Question: 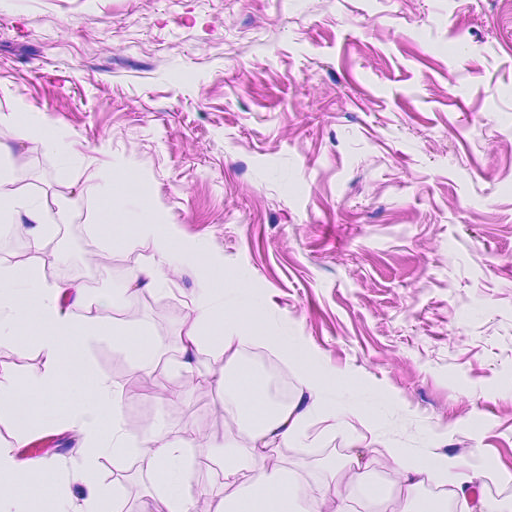
Which magnification is this H&E lymph node field most likely shown at?

Choices:
 (A) about 2.5×
 (B) about 20×
 (C) about 5×
 (D) about 40×
 (E) about 10×

Answer: (B) about 20×
Lymph node section stained with H&E, from a whole-slide image of a breast-cancer sentinel node. Magnification about 20×, about 0.23 mm across the frame.